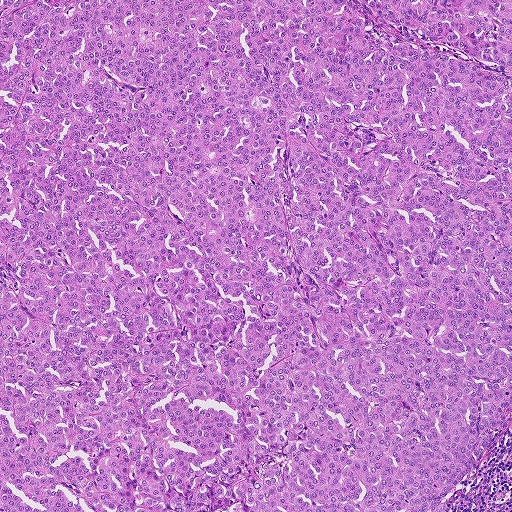
H&E-stained section of a sentinel lymph node (breast cancer), from a whole-slide image, viewed at about 5×: the field is about 0.93 mm across.
Metastatic tumour is annotated in this field.
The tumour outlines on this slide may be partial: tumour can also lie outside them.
Metastatic tumour covers the whole field.
Over 95% of the image area is annotated as tumour.